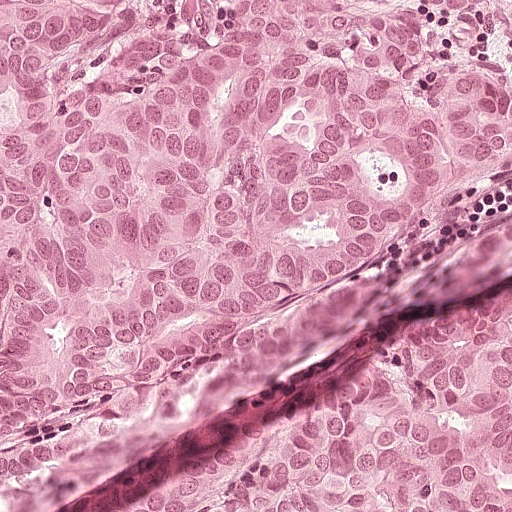
This is a crop of a whole-slide image: an H&E-stained breast-cancer sentinel lymph node section at roughly 20× magnification (the crop spans about 0.25 mm).
This field holds annotated metastatic tumour.
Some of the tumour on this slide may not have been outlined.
Boundaries of two metastatic tumour regions, simplified and listed clockwise, largest first: region 1: (0, 0), (511, 0), (510, 204), (467, 234), (451, 207), (424, 236), (274, 323), (142, 373), (101, 407), (1, 450); region 2: (511, 368), (511, 511), (226, 511), (342, 436).
The annotated tumour makes up about 70% of the crop.